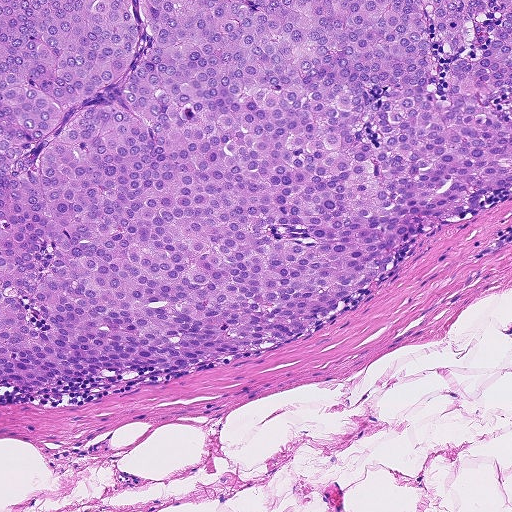
H&E-stained section of a sentinel lymph node (breast cancer), from a whole-slide image, viewed at about 10×: the field is about 0.46 mm across.
Metastatic tumour is annotated in this field.
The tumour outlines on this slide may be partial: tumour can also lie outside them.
Tumour region outline (a closed clockwise path, crop pixels): (0, 0), (511, 0), (511, 188), (423, 236), (292, 342), (192, 371), (0, 385).
About 65% of the image area is annotated as tumour.